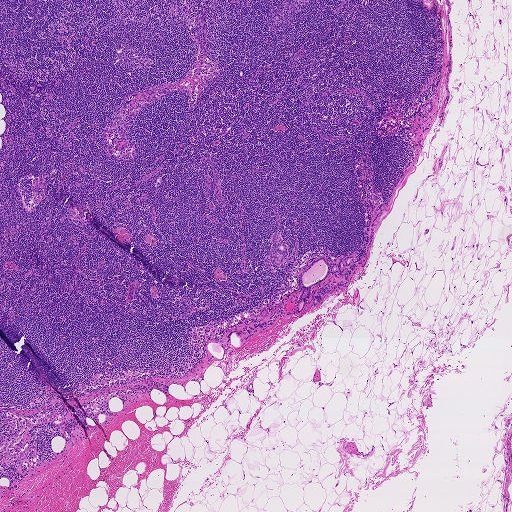
H&E-stained section of a sentinel lymph node (breast cancer), from a whole-slide image, viewed at about 2.5×: the field is about 1.9 mm across.
Three metastatic tumour regions, each outlined as a closed clockwise path in crop pixels (x, y), largest first: region 1: (321, 256), (325, 256), (329, 264), (338, 264), (345, 257), (353, 256), (352, 262), (346, 267), (349, 270), (348, 278), (342, 279), (338, 272), (329, 274), (324, 280), (311, 288), (310, 294), (306, 299), (304, 307), (299, 312), (296, 309), (302, 291), (298, 286), (298, 275), (312, 261); region 2: (274, 234), (280, 235), (282, 242), (287, 245), (285, 261), (280, 265), (274, 265), (269, 258), (269, 250), (273, 242), (270, 236); region 3: (326, 283), (328, 283), (332, 286), (332, 291), (325, 295), (320, 295), (321, 299), (320, 301), (314, 306), (310, 300), (311, 297), (317, 294), (316, 293), (318, 289).
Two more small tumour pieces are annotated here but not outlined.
The annotated tumour makes up under 5% of the crop.